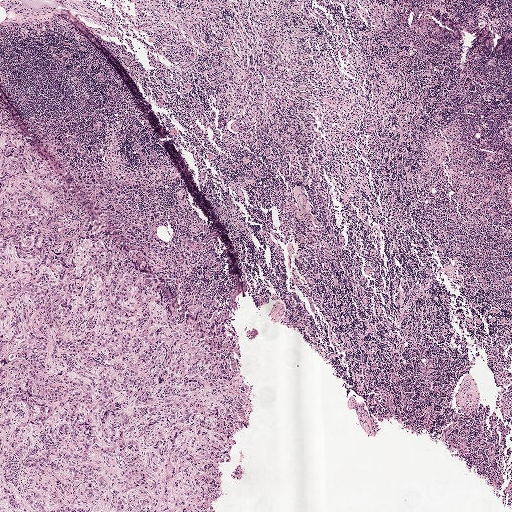
A 2.0-mm field of an H&E-stained sentinel lymph node from a breast-cancer patient (whole-slide image), shown at about 2.5×.
Question: Describe where the metastatic carcinoma lies in this crop.
Answer: Tumour region outline (a closed clockwise path, crop pixels): (0, 97), (13, 118), (115, 177), (165, 261), (200, 292), (237, 403), (212, 452), (203, 508), (0, 511).
About 25% of the image area is annotated as tumour.